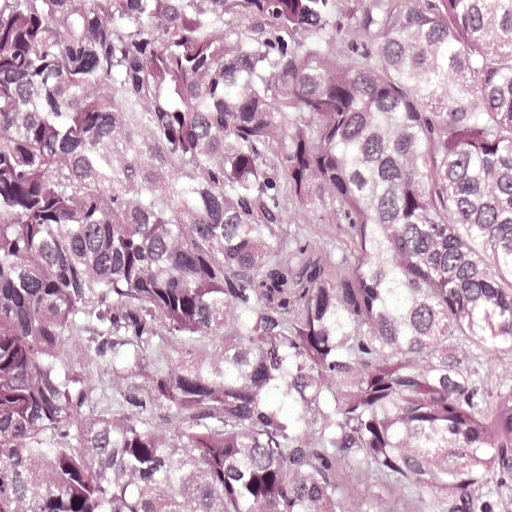
H&E-stained section of a sentinel lymph node (breast cancer), from a whole-slide image, viewed at about 20×: the field is about 0.25 mm across.
Metastatic tumour covers the whole field.
Over 95% of the image area is annotated as tumour.